Image:
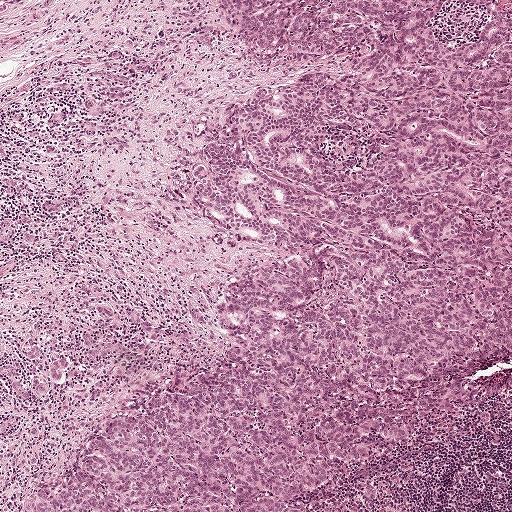
This is a crop of a whole-slide image: an H&E-stained breast-cancer sentinel lymph node section at roughly 5× magnification (the crop spans about 1 mm).
Question:
Is any metastatic breast cancer visible in this crop?
Answer:
Yes.
Two metastatic tumour regions, each outlined as a closed clockwise path in crop pixels (x, y), largest first: region 1: (209, 0), (511, 0), (511, 356), (464, 381), (511, 381), (511, 398), (486, 434), (438, 422), (391, 455), (374, 508), (347, 498), (318, 511), (29, 511), (90, 436), (206, 368), (222, 295), (283, 259), (202, 230), (190, 180), (209, 131), (246, 98), (347, 82), (366, 57), (266, 75); region 2: (0, 0), (24, 0), (16, 15), (0, 25).
About 60% of the image area is annotated as tumour.